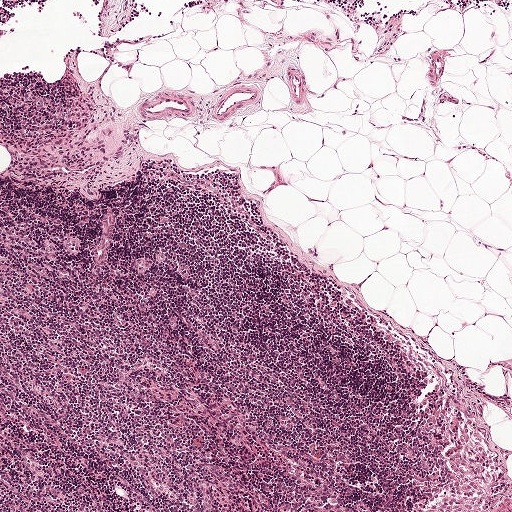
This is a crop of a whole-slide image: an H&E-stained breast-cancer sentinel lymph node section at roughly 5× magnification (the crop spans about 1 mm).
Question: Is any metastatic breast cancer visible in this crop?
Answer: No: no metastatic tumour is outlined anywhere in this field.